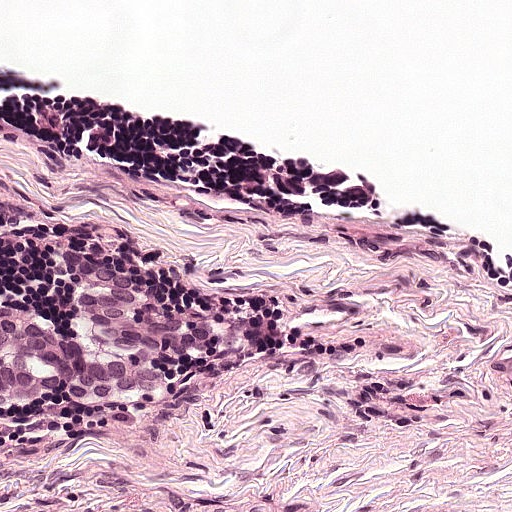
Lymph node section stained with H&E, from a whole-slide image of a breast-cancer sentinel node. Magnification about 20×, about 0.25 mm across the frame.
Metastatic tumour is annotated in this field.
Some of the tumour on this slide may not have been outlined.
Metastatic tumour outline, simplified to 15 points and listed clockwise in crop pixels (x, y): (131, 287), (155, 294), (221, 335), (218, 344), (174, 352), (174, 379), (152, 394), (77, 395), (49, 386), (0, 401), (2, 308), (32, 308), (71, 328), (79, 325), (75, 292).
About 5% of the image area is annotated as tumour.